Question: 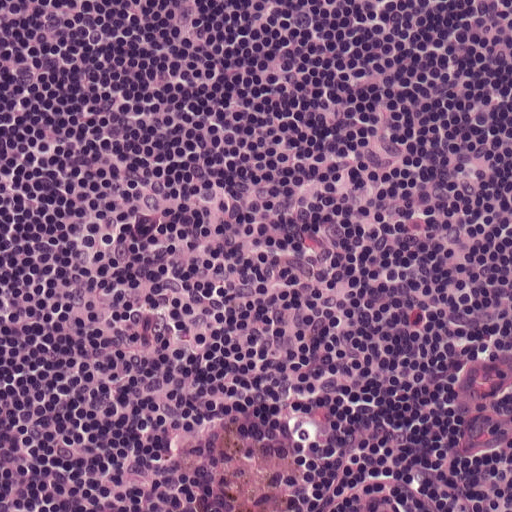
About what magnification does this crop show?

Choices:
 (A) about 5×
 (B) about 20×
 (C) about 10×
 (D) about 2.5×
 (E) about 40×

Answer: (B) about 20×
Lymph node section stained with H&E, from a whole-slide image of a breast-cancer sentinel node. Magnification about 20×, about 0.25 mm across the frame.